Image:
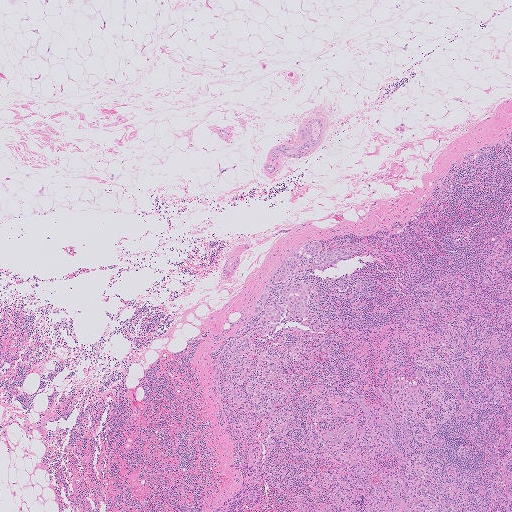
Lymph node section stained with H&E, from a whole-slide image of a breast-cancer sentinel node. Magnification about 2.5×, about 2.0 mm across the frame.
Question:
Show where the tumour is in this image.
Answer:
Boundaries of two metastatic tumour regions, simplified and listed clockwise, largest first: region 1: (302, 280), (314, 284), (316, 292), (312, 302), (313, 306), (310, 312), (301, 319), (258, 327), (256, 324), (259, 317), (248, 313), (249, 307), (256, 297), (267, 291), (270, 294), (269, 302), (272, 301), (284, 287); region 2: (310, 240), (318, 240), (322, 244), (324, 251), (336, 244), (339, 247), (354, 248), (355, 256), (353, 259), (321, 271), (313, 270), (311, 267), (313, 256), (302, 267), (283, 281), (272, 281), (272, 274), (281, 261), (292, 250).
The annotated tumour makes up under 5% of the crop.